Question: 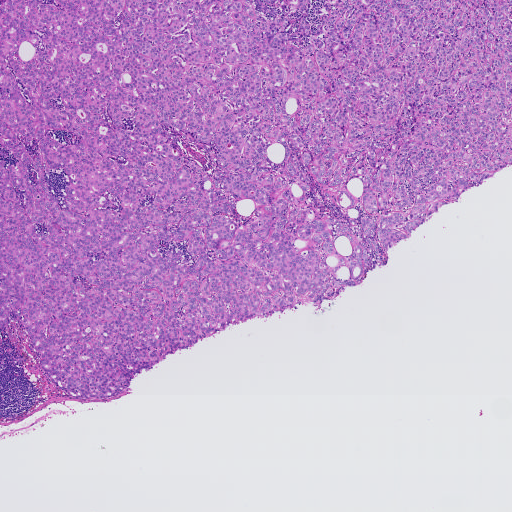
A 1.9-mm field of an H&E-stained sentinel lymph node from a breast-cancer patient (whole-slide image), shown at about 2.5×.
About how much of this crop is taken up by metastatic carcinoma?

Choices:
 (A) about 25% to 45%
 (B) none: no tumour is outlined
 (C) about 5% or less
 (D) about 10% to 20%
 (E) about 50% or more

Answer: (E) about 50% or more
About 60% of the field is tumour.
One metastatic tumour region; its boundary, reduced to 11 corners and listed clockwise: (0, 0), (511, 0), (511, 165), (441, 208), (361, 284), (230, 324), (104, 400), (66, 397), (52, 383), (21, 319), (2, 331).